Question: 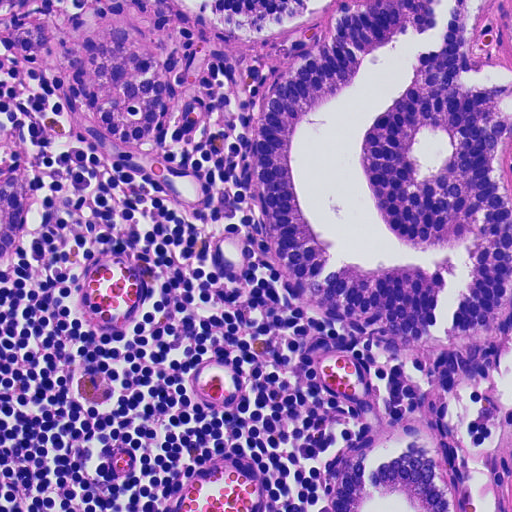
This is a crop of a whole-slide image: an H&E-stained breast-cancer sentinel lymph node section at roughly 20× magnification (the crop spans about 0.23 mm).
Roughly what share of this field is metastatic tumour?

Choices:
 (A) about 50% or more
 (B) about 25% to 45%
 (C) about 10% to 20%
 (D) none: no tumour is outlined
 (E) about 5% or less

Answer: (B) about 25% to 45%
Six metastatic tumour regions, each outlined as a closed clockwise path in crop pixels (x, y), largest first: region 1: (511, 0), (511, 141), (501, 144), (500, 171), (511, 209), (511, 426), (500, 426), (501, 443), (483, 453), (458, 446), (441, 424), (446, 399), (397, 352), (308, 306), (257, 212), (256, 146), (277, 82), (326, 38), (333, 8); region 2: (120, 3), (160, 48), (172, 74), (172, 104), (154, 128), (128, 141), (101, 132), (82, 110), (64, 68), (76, 41), (94, 18); region 3: (418, 414), (434, 441), (461, 511), (329, 511), (328, 492), (338, 456), (361, 430), (392, 418); region 4: (178, 0), (319, 0), (313, 14), (253, 39), (222, 30), (193, 12); region 5: (0, 0), (26, 0), (21, 12), (51, 19), (56, 50), (28, 61), (4, 41), (14, 15), (0, 18); region 6: (17, 171), (22, 178), (27, 206), (27, 232), (12, 257), (0, 262), (0, 180).
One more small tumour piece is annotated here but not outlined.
About 45% of the field is tumour.